Lymph node section stained with H&E, from a whole-slide image of a breast-cancer sentinel node. Magnification about 5×, about 1 mm across the frame.
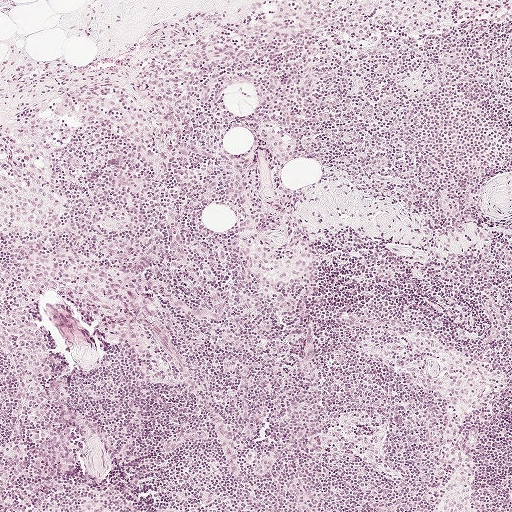
Question: Does this lymph node field contain metastatic tumour?
Answer: No: no metastatic tumour is outlined anywhere in this field.